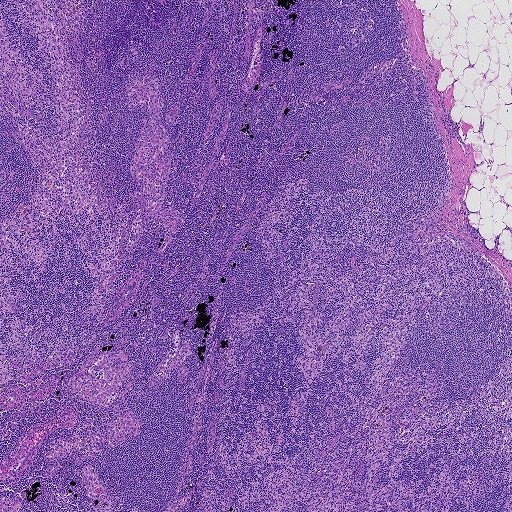
Lymph node section stained with H&E, from a whole-slide image of a breast-cancer sentinel node. Magnification about 2.5×, about 1.9 mm across the frame.